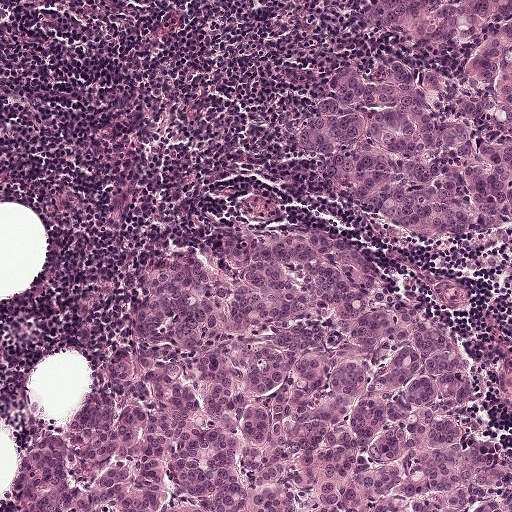
This is a crop of a whole-slide image: an H&E-stained breast-cancer sentinel lymph node section at roughly 10× magnification (the crop spans about 0.5 mm).
Outlines of two tumour regions, largest first (closed clockwise paths, crop pixels): region 1: (326, 236), (373, 258), (458, 349), (473, 430), (511, 447), (511, 511), (6, 511), (34, 448), (74, 426), (126, 347), (126, 286), (167, 257), (225, 238); region 2: (511, 0), (511, 232), (478, 254), (452, 255), (360, 224), (295, 158), (304, 115), (328, 68), (354, 56), (392, 56), (438, 77), (464, 57), (393, 51), (364, 38), (350, 27), (354, 2).
About 55% of this field is tumour.